Question: 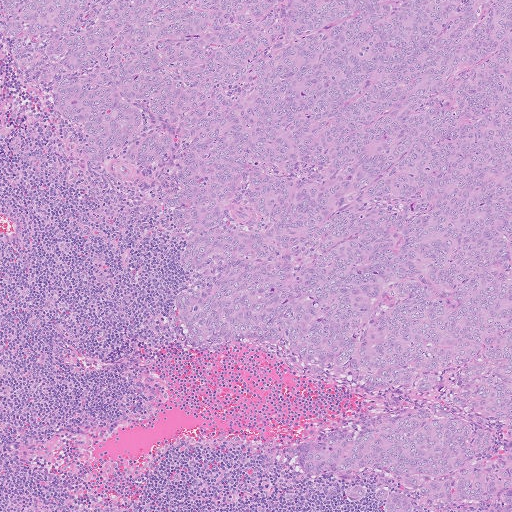
Which magnification is this H&E lymph node field most likely shown at?

Choices:
 (A) about 10×
 (B) about 40×
 (C) about 20×
 (D) about 5×
 (E) about 2.5×

Answer: (D) about 5×
Lymph node section stained with H&E, from a whole-slide image of a breast-cancer sentinel node. Magnification about 5×, about 1.0 mm across the frame.
Metastatic tumour outline, simplified to 17 points and listed clockwise in crop pixels (x, y): (0, 0), (511, 0), (511, 511), (367, 511), (342, 495), (342, 478), (295, 470), (283, 457), (292, 442), (390, 414), (396, 398), (179, 340), (179, 246), (141, 170), (92, 155), (50, 124), (3, 50).
About 65% of this field is tumour.